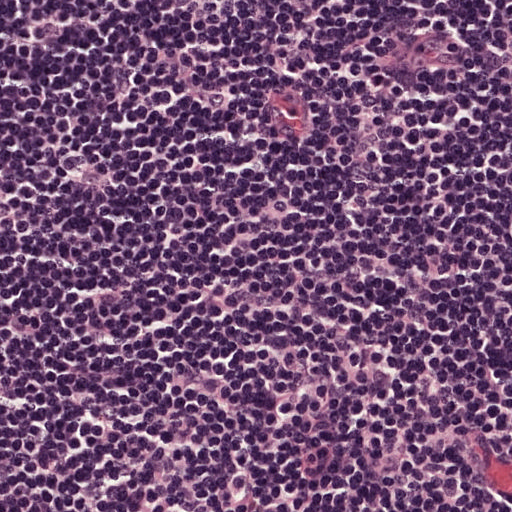
H&E-stained section of a sentinel lymph node (breast cancer), from a whole-slide image, viewed at about 20×: the field is about 0.25 mm across.